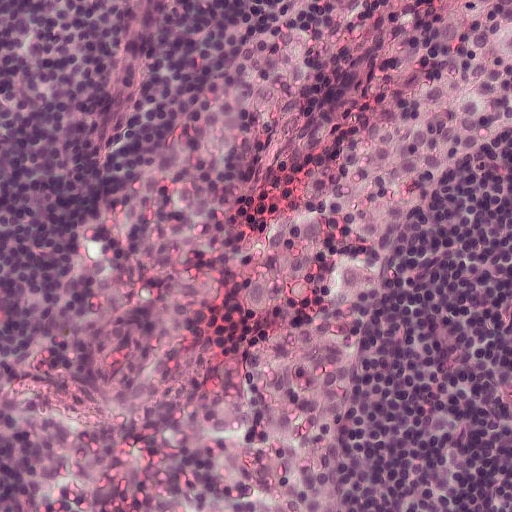
H&E-stained section of a sentinel lymph node (breast cancer), from a whole-slide image, viewed at about 20×: the field is about 0.25 mm across.